Lymph node section stained with H&E, from a whole-slide image of a breast-cancer sentinel node. Magnification about 10×, about 0.5 mm across the frame.
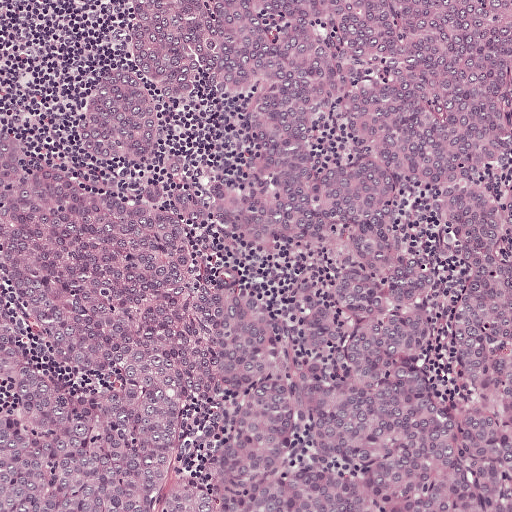
Tumour region outline (a closed clockwise path, crop pixels): (130, 0), (511, 0), (511, 511), (0, 511), (0, 126), (100, 190), (122, 192), (138, 178), (100, 168), (74, 131), (89, 89), (128, 69), (148, 80), (170, 145), (187, 160), (185, 182), (232, 172), (258, 86), (225, 102), (202, 72), (183, 102), (161, 97), (128, 13).
About 90% of the image area is annotated as tumour.